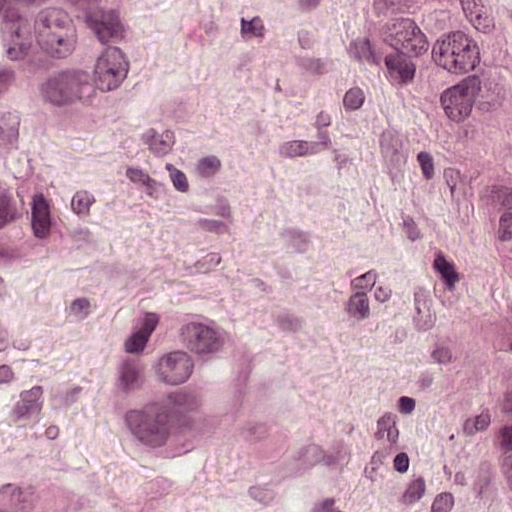
H&E-stained section of a sentinel lymph node (breast cancer), from a whole-slide image, viewed at about 40×: the field is about 0.12 mm across.
This field holds annotated metastatic tumour.
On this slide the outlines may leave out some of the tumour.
Outlines of four tumour regions, largest first (closed clockwise paths, crop pixels): region 1: (511, 0), (511, 465), (491, 387), (491, 276), (476, 218), (462, 187), (386, 113), (349, 60), (344, 16), (352, 3); region 2: (0, 0), (146, 0), (136, 45), (113, 90), (113, 108), (94, 145), (81, 156), (39, 150), (10, 163), (16, 182), (63, 221), (73, 242), (58, 282), (2, 321); region 3: (129, 303), (210, 303), (255, 321), (265, 353), (260, 358), (255, 442), (200, 461), (155, 465), (116, 445), (102, 413), (102, 377), (108, 327); region 4: (3, 476), (60, 476), (68, 479), (84, 479), (132, 500), (132, 505), (145, 511), (0, 511), (0, 479).
About 30% of the image area is annotated as tumour.